H&E-stained section of a sentinel lymph node (breast cancer), from a whole-slide image, viewed at about 5×: the field is about 1 mm across.
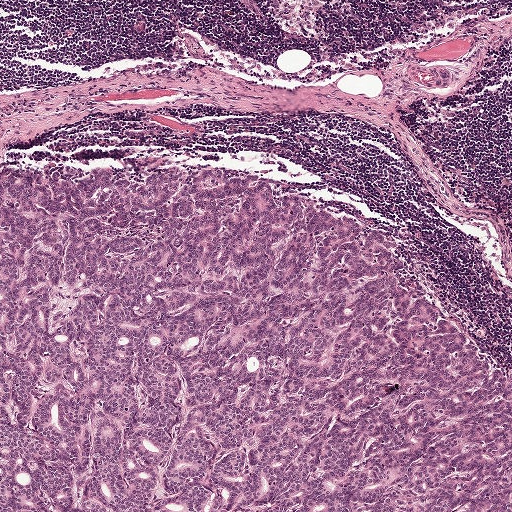
One metastatic tumour region; its boundary, reduced to 7 corners and listed clockwise: (213, 162), (275, 177), (393, 243), (511, 372), (511, 511), (0, 511), (0, 176).
About 60% of this field is tumour.